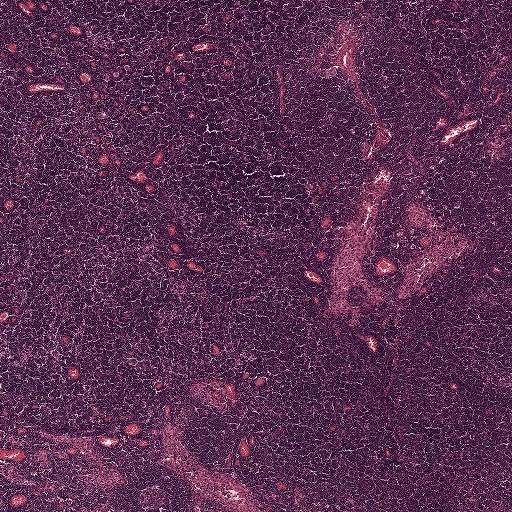
This is a crop of a whole-slide image: an H&E-stained breast-cancer sentinel lymph node section at roughly 2.5× magnification (the crop spans about 2.0 mm).